Image:
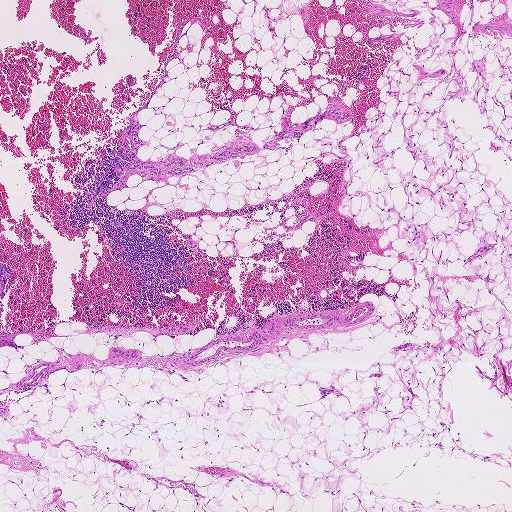
A 1.9-mm field of an H&E-stained sentinel lymph node from a breast-cancer patient (whole-slide image), shown at about 2.5×.
Question:
Is any metastatic breast cancer visible in this crop?
Answer:
No, this field holds no outlined metastasis.